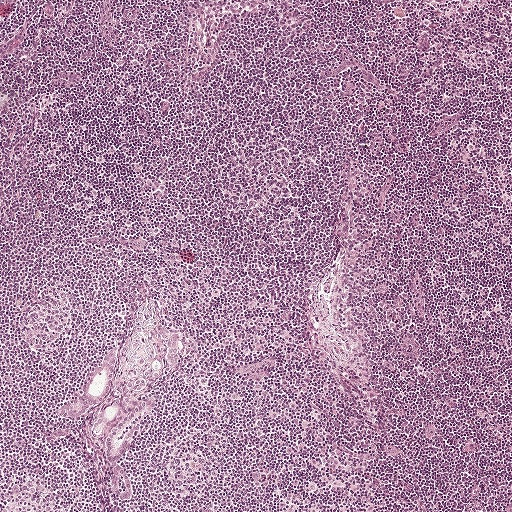
A 1-mm field of an H&E-stained sentinel lymph node from a breast-cancer patient (whole-slide image), shown at about 5×.
Question: Show where the tumour is in this image.
Answer: Boundaries of five metastatic tumour regions, simplified and listed clockwise, largest first: region 1: (136, 340), (139, 346), (163, 362), (162, 375), (159, 378), (153, 379), (153, 383), (148, 388), (135, 392), (114, 423), (98, 436), (93, 436), (89, 429), (113, 396), (118, 385), (128, 376), (129, 368), (135, 358), (130, 351), (130, 346); region 2: (108, 346), (116, 350), (117, 361), (112, 374), (110, 385), (103, 406), (96, 413), (74, 422), (58, 414), (58, 410), (81, 394), (86, 381), (92, 376); region 3: (151, 397), (156, 398), (157, 401), (156, 407), (150, 411), (130, 440), (121, 460), (116, 464), (112, 464), (103, 453), (105, 438), (112, 425), (135, 405); region 4: (162, 328), (175, 329), (183, 337), (180, 368), (176, 370), (165, 366), (164, 353), (159, 352), (160, 337), (158, 334); region 5: (119, 463), (132, 480), (132, 494), (130, 500), (124, 501), (115, 496), (110, 485), (110, 474), (114, 465).
Region 5 encloses a non-tumour hole of about 20% of its area.
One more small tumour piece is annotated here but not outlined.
About 5% of this field is tumour.